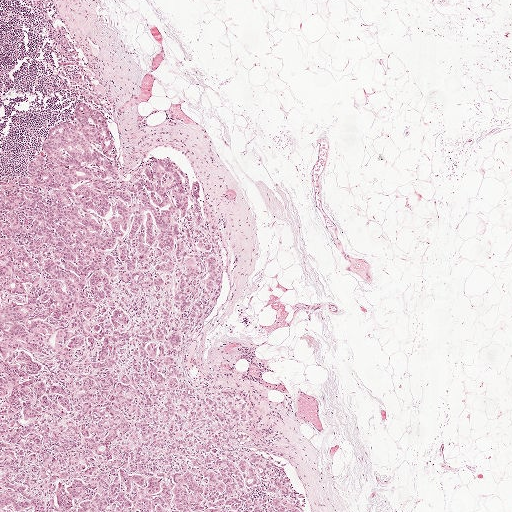
Lymph node section stained with H&E, from a whole-slide image of a breast-cancer sentinel node. Magnification about 2.5×, about 2.0 mm across the frame.
The outlined metastatic tumour's edge, as a closed clockwise path of 21 points: (77, 105), (99, 110), (124, 182), (162, 159), (190, 191), (199, 184), (222, 278), (214, 306), (183, 341), (182, 368), (194, 386), (239, 396), (248, 415), (234, 444), (281, 463), (301, 511), (0, 511), (0, 191), (26, 175), (48, 129), (74, 123).
The annotated tumour makes up about 30% of the crop.